Question: 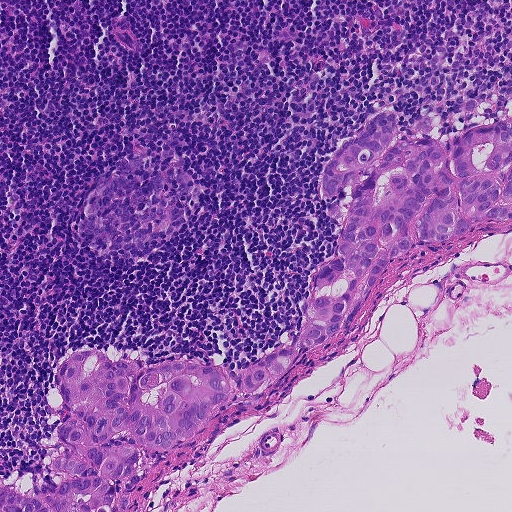
Lymph node section stained with H&E, from a whole-slide image of a breast-cancer sentinel node. Magnification about 10×, about 0.46 mm across the frame.
Roughly what share of this field is metastatic tumour?

Choices:
 (A) about 5% or less
 (B) about 10% to 20%
 (C) about 25% to 45%
 (D) about 50% or more
 (E) none: no tumour is outlined

Answer: (B) about 10% to 20%
About 20% of the field is tumour.
Metastatic tumour outline, simplified to 24 points and listed clockwise in crop pixels (x, y): (382, 107), (399, 109), (398, 139), (447, 144), (511, 118), (511, 218), (392, 260), (345, 334), (230, 397), (191, 438), (142, 453), (124, 511), (0, 511), (0, 480), (48, 468), (40, 442), (61, 421), (46, 391), (68, 356), (249, 366), (294, 336), (344, 222), (326, 217), (320, 174).